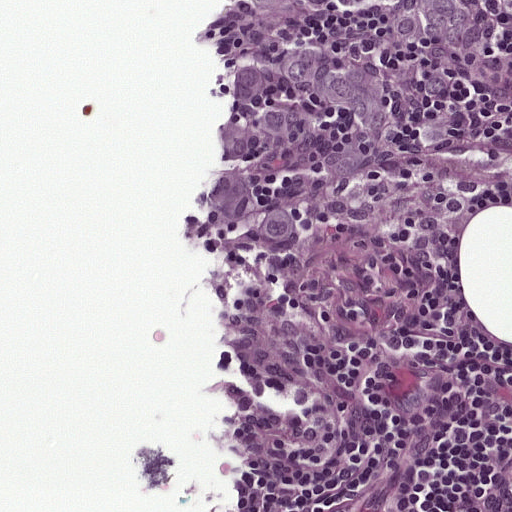
A 0.25-mm field of an H&E-stained sentinel lymph node from a breast-cancer patient (whole-slide image), shown at about 20×.
Outlines of three tumour regions, largest first (closed clockwise paths, crop pixels): region 1: (285, 44), (312, 44), (336, 58), (387, 106), (392, 120), (389, 132), (344, 106), (318, 103), (294, 92), (284, 68); region 2: (242, 64), (256, 66), (264, 81), (258, 96), (235, 104), (232, 122), (284, 100), (303, 130), (282, 142), (242, 156), (218, 157), (216, 128), (226, 110), (234, 81); region 3: (343, 0), (464, 0), (480, 20), (485, 39), (482, 52), (470, 52), (404, 40), (398, 6), (346, 2).
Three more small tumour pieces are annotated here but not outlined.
The annotated tumour makes up about 5% of the crop.